A 0.5-mm field of an H&E-stained sentinel lymph node from a breast-cancer patient (whole-slide image), shown at about 10×.
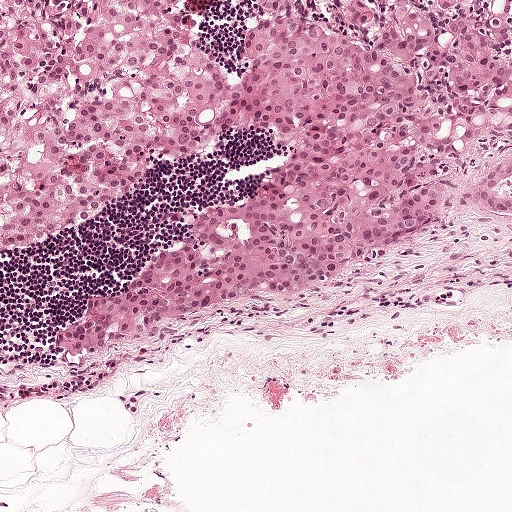
Question: Show where the tumour is in this image.
Answer: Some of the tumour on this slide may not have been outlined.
Boundaries of two metastatic tumour regions, simplified and listed clockwise, largest first: region 1: (243, 0), (511, 0), (511, 205), (464, 193), (405, 216), (366, 260), (300, 293), (202, 302), (107, 344), (62, 342), (83, 289), (198, 208), (276, 197), (303, 174), (232, 113), (248, 60); region 2: (0, 0), (214, 0), (213, 26), (236, 68), (210, 139), (74, 227), (1, 259).
About 45% of the image area is annotated as tumour.